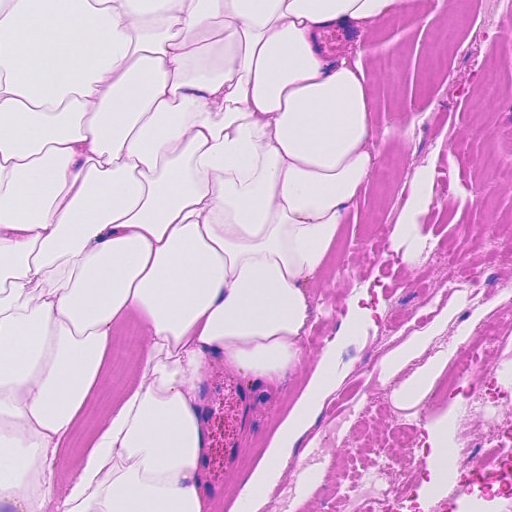
H&E-stained section of a sentinel lymph node (breast cancer), from a whole-slide image, viewed at about 20×: the field is about 0.23 mm across.